H&E-stained section of a sentinel lymph node (breast cancer), from a whole-slide image, viewed at about 20×: the field is about 0.23 mm across.
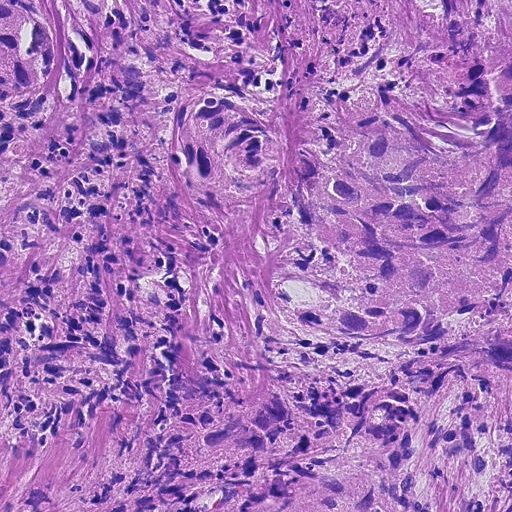
Two metastatic tumour regions, each outlined as a closed clockwise path in crop pixels (x, y), largest first: region 1: (511, 52), (511, 511), (0, 511), (178, 414), (294, 384), (365, 382), (388, 376), (400, 355), (332, 344), (280, 316), (270, 268), (303, 243), (268, 208), (194, 200), (168, 157), (182, 110), (200, 94), (225, 100), (318, 158), (352, 140), (336, 105), (435, 97), (466, 58); region 2: (0, 0), (14, 2), (52, 29), (55, 71), (16, 91), (0, 90).
The annotated tumour makes up about 50% of the crop.